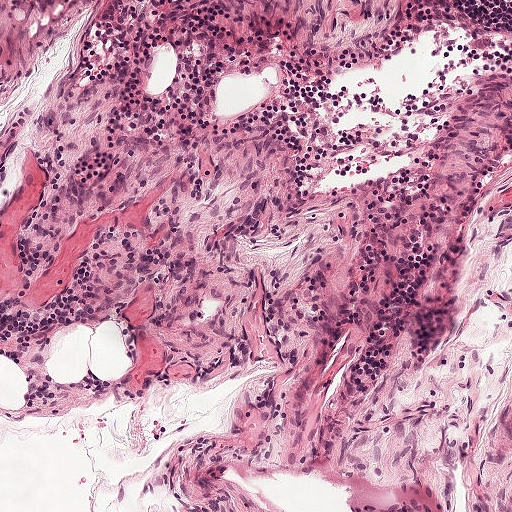
This is a crop of a whole-slide image: an H&E-stained breast-cancer sentinel lymph node section at roughly 10× magnification (the crop spans about 0.5 mm).